Image:
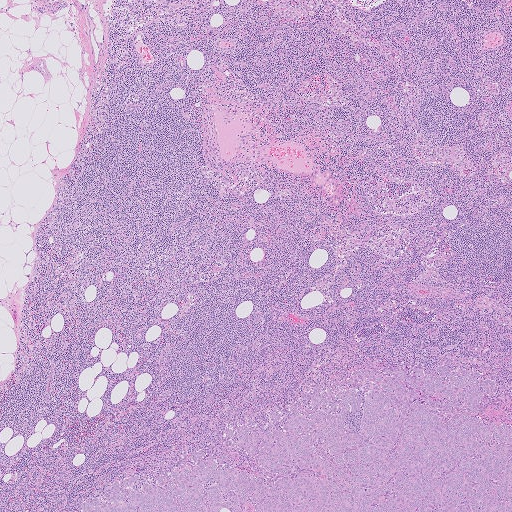
Lymph node section stained with H&E, from a whole-slide image of a breast-cancer sentinel node. Magnification about 2.5×, about 2.0 mm across the frame.
Question:
Show where the tumour is in this image.
Answer:
Metastatic tumour outline, simplified to 20 points and listed clockwise in crop pixels (x, y): (455, 356), (472, 356), (500, 386), (487, 415), (511, 423), (511, 511), (78, 511), (97, 488), (148, 479), (200, 447), (255, 474), (263, 470), (227, 446), (224, 430), (247, 419), (261, 426), (286, 404), (364, 367), (389, 363), (433, 375).
The annotated tumour makes up about 15% of the crop.